Question: 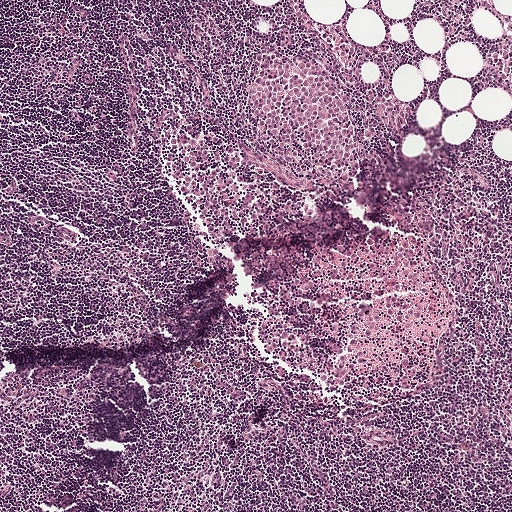
Which magnification is this H&E lymph node field most likely shown at?

Choices:
 (A) about 5×
 (B) about 2.5×
 (C) about 40×
 (D) about 10×
 (E) about 20×

Answer: (A) about 5×
H&E-stained section of a sentinel lymph node (breast cancer), from a whole-slide image, viewed at about 5×: the field is about 1 mm across.